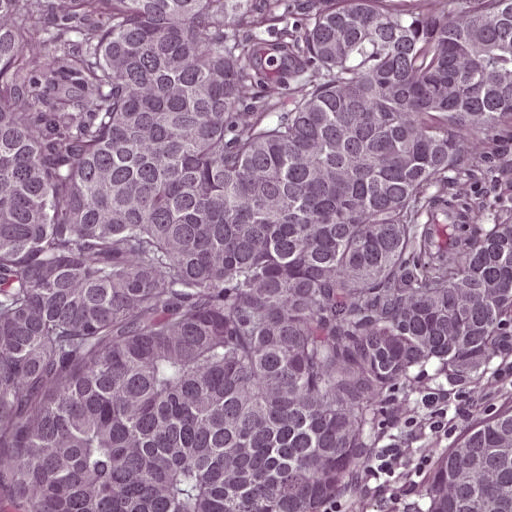
Lymph node section stained with H&E, from a whole-slide image of a breast-cancer sentinel node. Magnification about 20×, about 0.25 mm across the frame.
Boundaries of two metastatic tumour regions, simplified and listed clockwise, largest first: region 1: (0, 0), (511, 0), (511, 310), (419, 394), (390, 470), (335, 511), (0, 511); region 2: (511, 395), (511, 511), (418, 511), (430, 468), (487, 410).
The annotated tumour makes up about 95% of the crop.